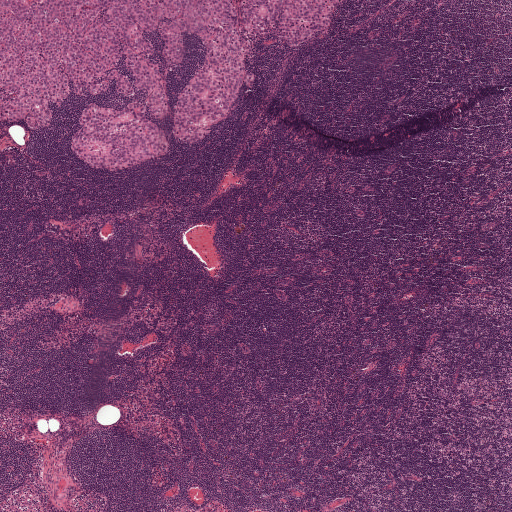
Lymph node section stained with H&E, from a whole-slide image of a breast-cancer sentinel node. Magnification about 2.5×, about 2.0 mm across the frame.
Question: Which parts of this field are metastatic tumour? Answer with the outline of each region, in pixels.
Answer: Tumour region outline (a closed clockwise path, crop pixels): (0, 0), (348, 0), (313, 43), (271, 34), (254, 91), (198, 146), (170, 135), (208, 53), (184, 34), (165, 78), (161, 126), (172, 147), (137, 170), (91, 167), (67, 144), (90, 104), (135, 102), (114, 82), (53, 107), (43, 131), (0, 125).
About 15% of the image area is annotated as tumour.